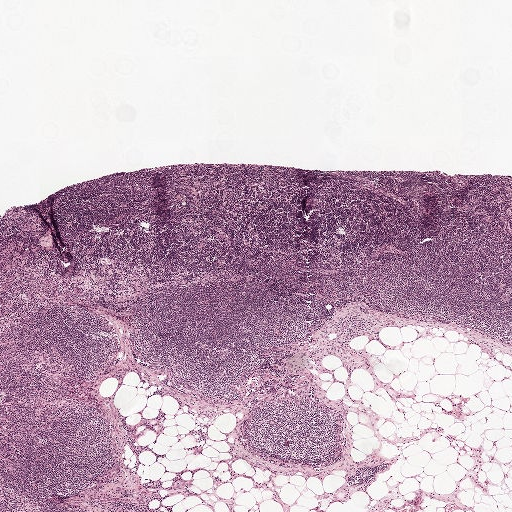
This is a crop of a whole-slide image: an H&E-stained breast-cancer sentinel lymph node section at roughly 2.5× magnification (the crop spans about 2.0 mm).